Question: 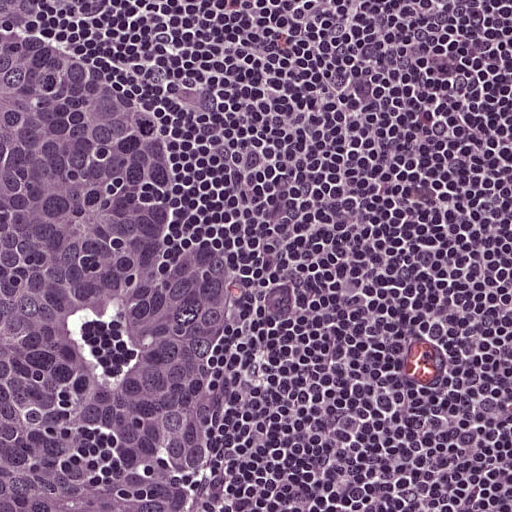
H&E-stained section of a sentinel lymph node (breast cancer), from a whole-slide image, viewed at about 20×: the field is about 0.25 mm across.
About how much of this crop is taken up by metastatic carcinoma?

Choices:
 (A) about 25% to 45%
 (B) about 5% or less
 (C) none: no tumour is outlined
 (D) about 50% or more
 (E) about 10% to 20%

Answer: (A) about 25% to 45%
About 35% of the field is tumour.
Tumour region outline (a closed clockwise path, crop pixels): (0, 0), (52, 0), (44, 31), (72, 64), (219, 164), (196, 200), (194, 234), (236, 248), (236, 316), (217, 356), (219, 440), (199, 511), (0, 511).